H&E-stained section of a sentinel lymph node (breast cancer), from a whole-slide image, viewed at about 40×: the field is about 0.12 mm across.
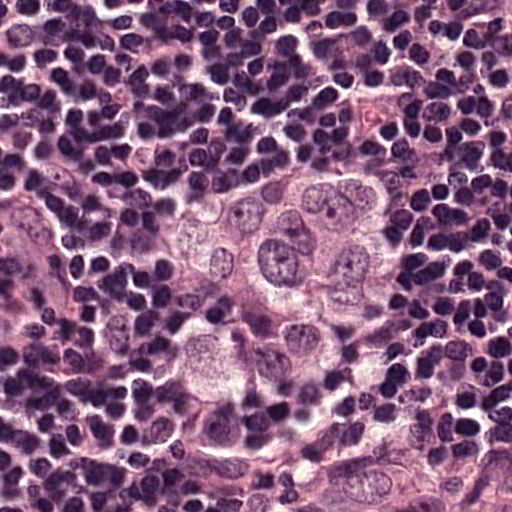
Three metastatic tumour regions, each outlined as a closed clockwise path in crop pixels (x, y), largest first: region 1: (247, 157), (355, 157), (392, 181), (401, 223), (400, 296), (359, 338), (293, 382), (257, 427), (207, 431), (195, 417), (174, 282), (193, 185); region 2: (0, 180), (25, 190), (71, 240), (74, 251), (74, 289), (73, 297), (62, 310), (39, 320), (16, 338), (0, 338); region 3: (390, 443), (444, 461), (467, 511), (290, 511), (321, 476), (347, 459).
Tumour covers about 25% of the frame.